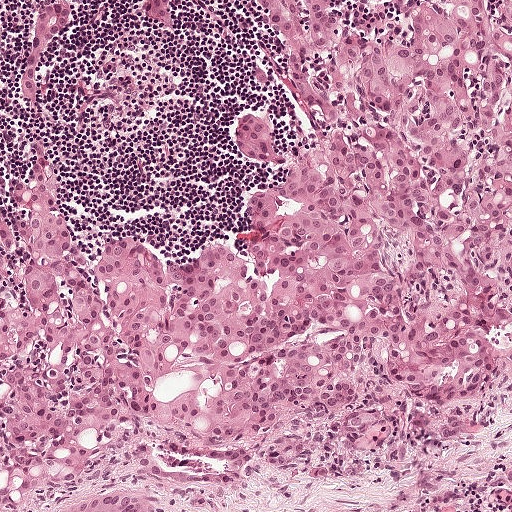
Lymph node section stained with H&E, from a whole-slide image of a breast-cancer sentinel node. Magnification about 10×, about 0.5 mm across the frame.
This field holds annotated metastatic tumour.
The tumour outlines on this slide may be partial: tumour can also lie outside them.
The outlined metastatic tumour's edge, as a closed clockwise path of 24 points: (73, 0), (46, 156), (73, 206), (110, 241), (142, 233), (187, 252), (272, 179), (239, 139), (242, 105), (276, 106), (287, 155), (304, 130), (238, 0), (511, 0), (511, 389), (388, 445), (327, 444), (173, 486), (157, 511), (0, 511), (0, 153), (14, 156), (14, 73), (38, 4).
The annotated tumour makes up about 75% of the crop.